Image:
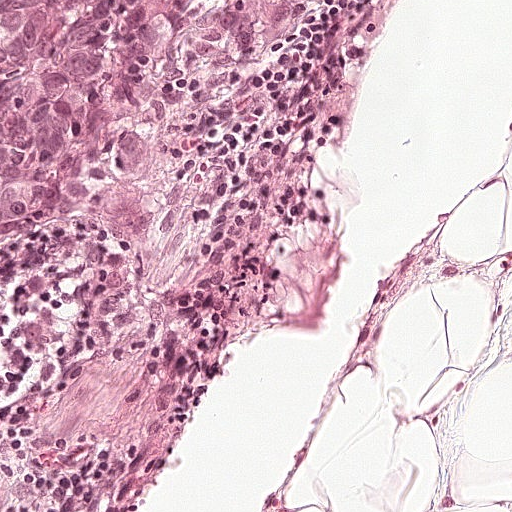
Lymph node section stained with H&E, from a whole-slide image of a breast-cancer sentinel node. Magnification about 20×, about 0.25 mm across the frame.
Question:
Is any metastatic breast cancer visible in this crop?
Answer:
Yes.
One metastatic tumour region; its boundary, reduced to 10 corners and listed clockwise: (0, 0), (369, 0), (226, 96), (220, 204), (200, 244), (172, 270), (129, 292), (106, 292), (75, 228), (0, 249).
The annotated tumour makes up about 25% of the crop.